Question: 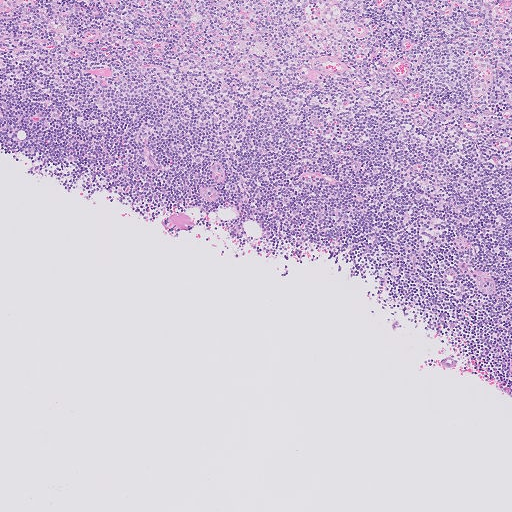
Which magnification is this H&E lymph node field most likely shown at?

Choices:
 (A) about 40×
 (B) about 10×
 (C) about 20×
 (D) about 5×
 (E) about 2.5×

Answer: (D) about 5×
A 1.0-mm field of an H&E-stained sentinel lymph node from a breast-cancer patient (whole-slide image), shown at about 5×.